Image:
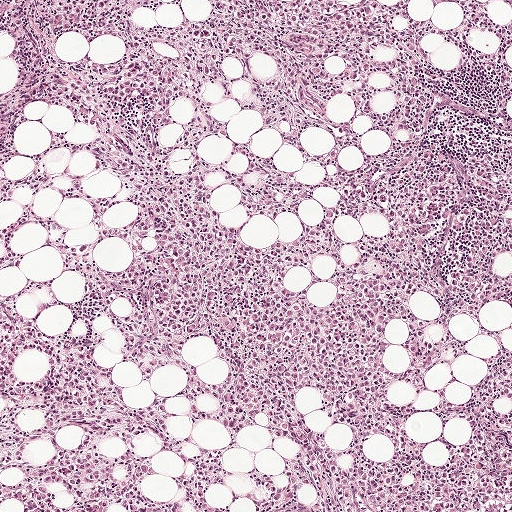
This is a crop of a whole-slide image: an H&E-stained breast-cancer sentinel lymph node section at roughly 5× magnification (the crop spans about 1 mm).
Question:
Which parts of this field are metastatic tumour?
Answer:
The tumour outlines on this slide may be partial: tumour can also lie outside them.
Metastatic tumour outline, simplified to 24 points and listed clockwise in crop pixels (x, y): (147, 154), (196, 171), (220, 224), (272, 250), (284, 288), (310, 304), (379, 274), (401, 426), (359, 439), (301, 385), (311, 444), (271, 438), (259, 414), (230, 441), (212, 417), (225, 363), (204, 335), (182, 342), (189, 370), (140, 372), (120, 337), (118, 231), (134, 211), (108, 174).
About 15% of the image area is annotated as tumour.